Lymph node section stained with H&E, from a whole-slide image of a breast-cancer sentinel node. Magnification about 10×, about 0.5 mm across the frame.
Question: 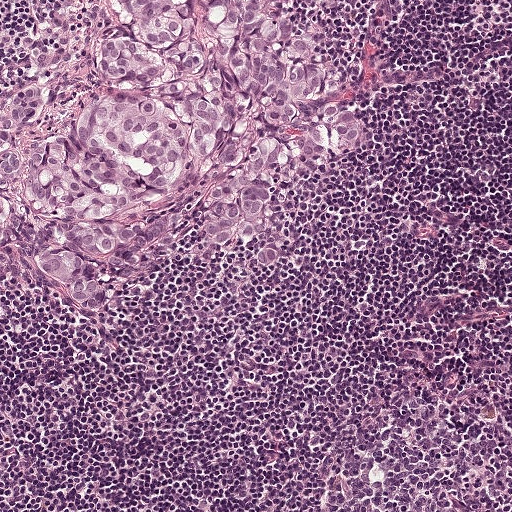
Roughly what share of this field is metastatic tumour?

Choices:
 (A) none: no tumour is outlined
 (B) about 5% or less
 (C) about 10% to 20%
 (D) about 25% to 45%
 (E) about 50% or more

Answer: (D) about 25% to 45%
About 30% of the field is tumour.
Metastatic tumour outline, simplified to 22 points and listed clockwise in crop pixels (x, y): (41, 0), (340, 0), (335, 15), (305, 8), (294, 32), (336, 27), (321, 40), (342, 84), (318, 102), (358, 122), (364, 149), (283, 180), (265, 242), (283, 264), (258, 268), (245, 243), (216, 249), (198, 228), (98, 321), (0, 269), (0, 110), (31, 77).